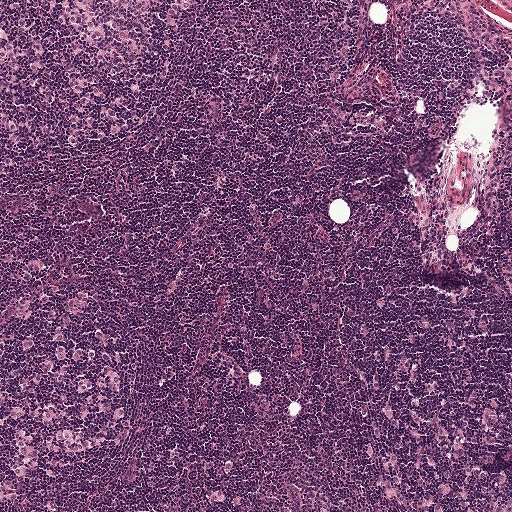
H&E-stained section of a sentinel lymph node (breast cancer), from a whole-slide image, viewed at about 5×: the field is about 1 mm across.
Question: Which parts of this field are metastatic tumour? Answer with the outline of each region, in pixels.
Answer: Boundaries of two metastatic tumour regions, simplified and listed clockwise, largest first: region 1: (0, 248), (36, 267), (94, 315), (129, 386), (126, 463), (110, 482), (91, 492), (0, 487); region 2: (30, 0), (197, 0), (197, 16), (185, 61), (148, 119), (114, 141), (57, 146), (20, 132), (0, 102), (0, 24).
About 20% of this field is tumour.